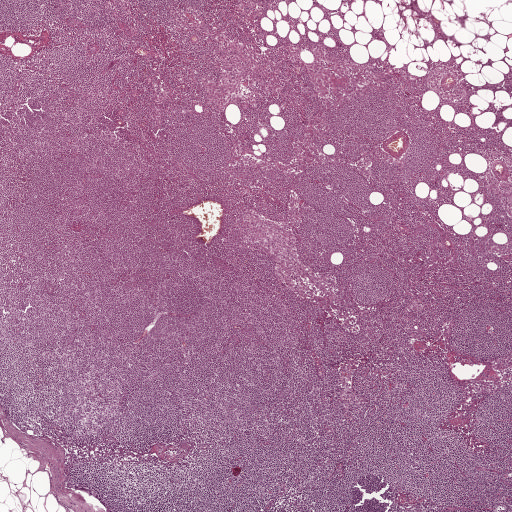
This is a crop of a whole-slide image: an H&E-stained breast-cancer sentinel lymph node section at roughly 2.5× magnification (the crop spans about 2.0 mm).